This is a crop of a whole-slide image: an H&E-stained breast-cancer sentinel lymph node section at roughly 40× magnification (the crop spans about 0.12 mm).
Image:
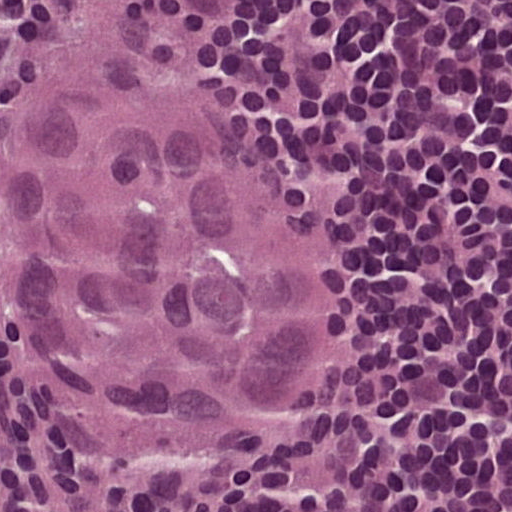
Question:
Trace the edge of each tumour region in this crop, as (x, y) pixel points.
Answer:
Tumour region outline (a closed clockwise path, crop pixels): (108, 0), (126, 0), (221, 78), (299, 174), (347, 286), (377, 404), (275, 475), (151, 473), (37, 416), (0, 310), (0, 109), (18, 63).
Tumour covers about 50% of the frame.